Image:
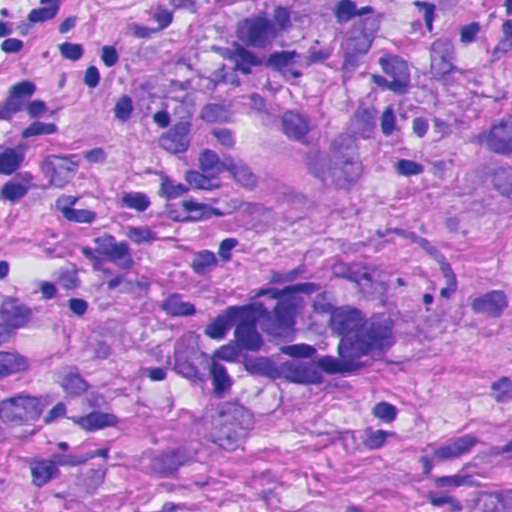
H&E-stained section of a sentinel lymph node (breast cancer), from a whole-slide image, viewed at about 40×: the field is about 0.12 mm across.
Question:
Which parts of this field are metastatic tumour?
Answer:
The outlined metastatic tumour's edge, as a closed clockwise path of 11 points: (282, 276), (316, 281), (377, 303), (402, 323), (390, 353), (330, 381), (298, 383), (241, 376), (212, 361), (199, 331), (221, 307).
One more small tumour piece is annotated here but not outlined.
About 10% of the image area is annotated as tumour.

Image:
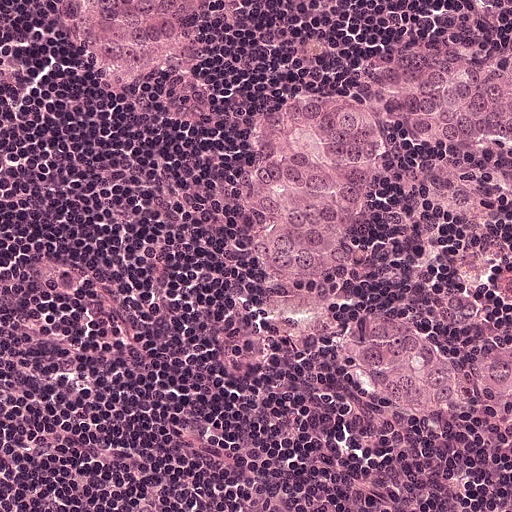
H&E-stained section of a sentinel lymph node (breast cancer), from a whole-slide image, viewed at about 20×: the field is about 0.25 mm across.
Question:
Which parts of this field are metastatic tumour?
Answer:
Outlines of three tumour regions, largest first (closed clockwise paths, crop pixels): region 1: (510, 26), (511, 192), (477, 212), (441, 217), (412, 176), (408, 138), (372, 134), (370, 218), (351, 266), (293, 289), (266, 282), (254, 257), (254, 222), (235, 198), (237, 161), (260, 105), (334, 88), (381, 48), (477, 56), (499, 45); region 2: (224, 0), (194, 51), (206, 78), (188, 132), (167, 132), (153, 124), (140, 99), (108, 96), (79, 70), (52, 30), (47, 1); region 3: (364, 310), (376, 312), (408, 326), (434, 344), (453, 366), (459, 393), (457, 406), (437, 418), (422, 418), (395, 416), (364, 397), (330, 345), (332, 324), (344, 314), (366, 312).
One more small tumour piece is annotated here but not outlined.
The annotated tumour makes up about 25% of the crop.

Image:
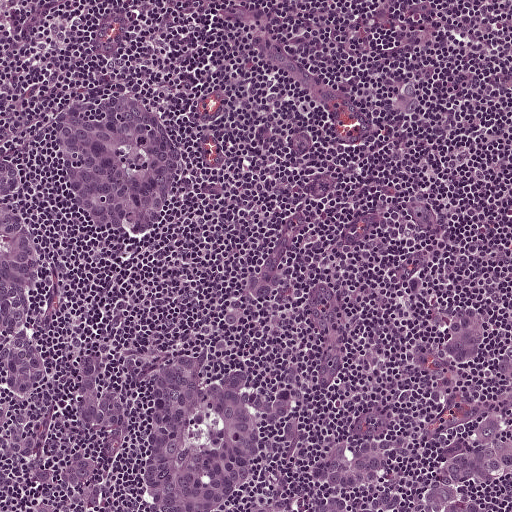
Lymph node section stained with H&E, from a whole-slide image of a breast-cancer sentinel node. Magnification about 10×, about 0.5 mm across the frame.
Question:
Which parts of this field are metastatic tumour?
Answer:
Two metastatic tumour regions, each outlined as a closed clockwise path in crop pixels (x, y), largest first: region 1: (0, 158), (22, 171), (28, 218), (62, 280), (66, 303), (48, 344), (54, 367), (92, 340), (115, 338), (128, 357), (151, 359), (166, 342), (212, 345), (230, 303), (253, 307), (312, 270), (353, 293), (377, 330), (462, 297), (511, 332), (511, 472), (474, 492), (486, 508), (0, 511); region 2: (123, 88), (166, 119), (180, 142), (186, 167), (181, 194), (162, 229), (149, 234), (109, 230), (97, 226), (78, 207), (64, 186), (45, 124), (66, 108), (91, 106), (100, 96).
The annotated tumour makes up about 45% of the crop.

Image:
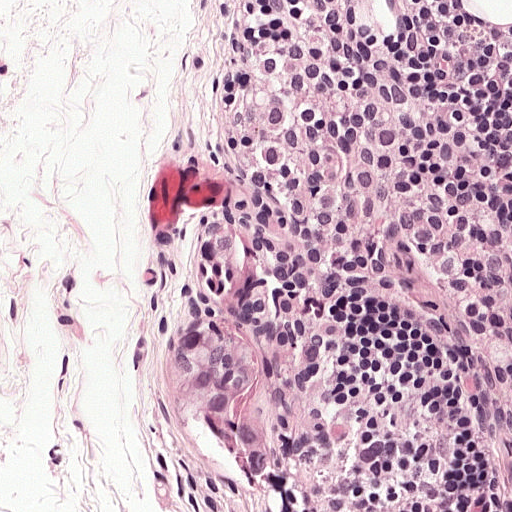
This is a crop of a whole-slide image: an H&E-stained breast-cancer sentinel lymph node section at roughly 20× magnification (the crop spans about 0.25 mm).
Question:
Which parts of this field are metastatic tumour?
Answer:
The outlined metastatic tumour's edge, as a closed clockwise path of 13 points: (204, 305), (233, 312), (260, 344), (264, 374), (258, 405), (272, 434), (276, 462), (252, 478), (183, 421), (165, 398), (153, 370), (158, 340), (176, 316).
The annotated tumour makes up about 5% of the crop.